A 0.12-mm field of an H&E-stained sentinel lymph node from a breast-cancer patient (whole-slide image), shown at about 40×.
Image:
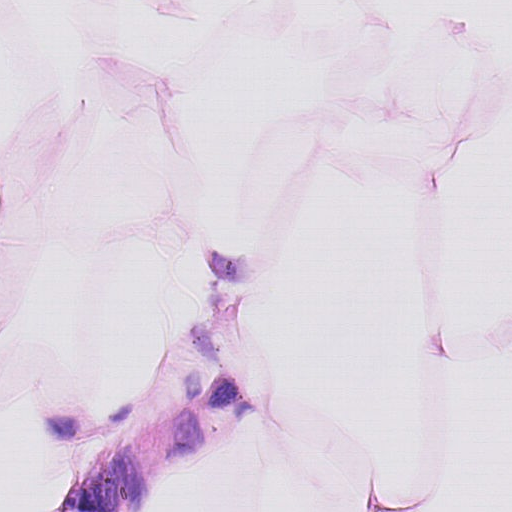
Question:
Describe where the metastatic carcinoma lies in this crop.
Answer:
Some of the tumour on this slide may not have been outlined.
Tumour region outline (a closed clockwise path, crop pixels): (216, 289), (273, 416), (208, 469), (177, 511), (58, 511), (57, 484), (116, 378).
About 10% of the image area is annotated as tumour.